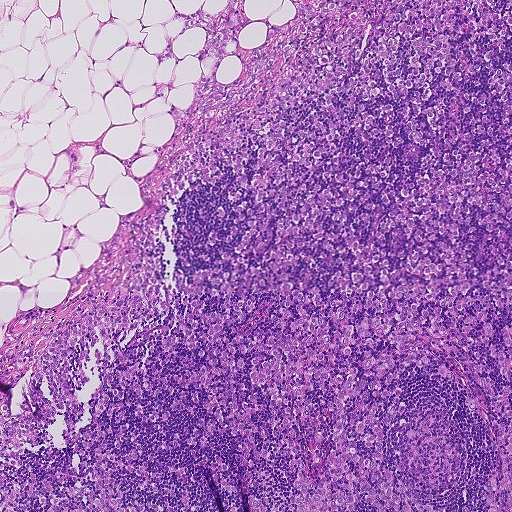
This is a crop of a whole-slide image: an H&E-stained breast-cancer sentinel lymph node section at roughly 5× magnification (the crop spans about 0.93 mm).